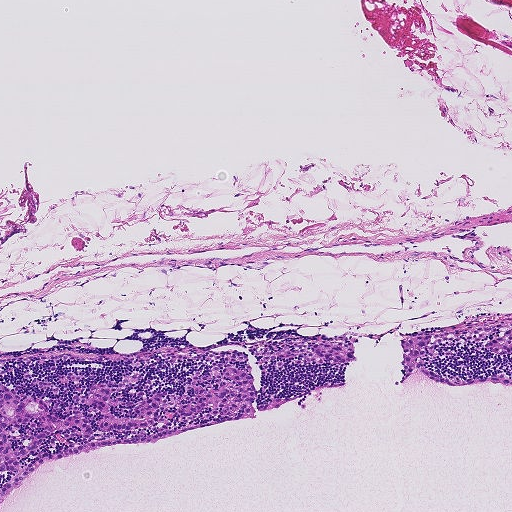
This is a crop of a whole-slide image: an H&E-stained breast-cancer sentinel lymph node section at roughly 5× magnification (the crop spans about 0.93 mm).
Metastatic tumour is annotated in this field.
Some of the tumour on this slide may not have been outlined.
Boundaries of three metastatic tumour regions, simplified and listed clockwise, largest first: region 1: (356, 336), (357, 361), (254, 365), (254, 406), (294, 397), (276, 408), (153, 444), (51, 461), (0, 505), (0, 384), (16, 391), (29, 379), (96, 374), (92, 382), (66, 385), (52, 395), (61, 397), (140, 374), (139, 383), (124, 392), (120, 407), (125, 414), (158, 390), (178, 392), (194, 372), (208, 373), (211, 364), (55, 361), (10, 363), (0, 373), (0, 357); region 2: (481, 320), (502, 320), (489, 336), (479, 340), (438, 346), (426, 362), (432, 371), (453, 376), (505, 374), (511, 376), (511, 386), (486, 382), (445, 386), (434, 384), (417, 373), (396, 384), (401, 364), (398, 344), (400, 334), (430, 326), (450, 327); region 3: (511, 327), (511, 354), (495, 354), (482, 347), (490, 340).
About 10% of the image area is annotated as tumour.